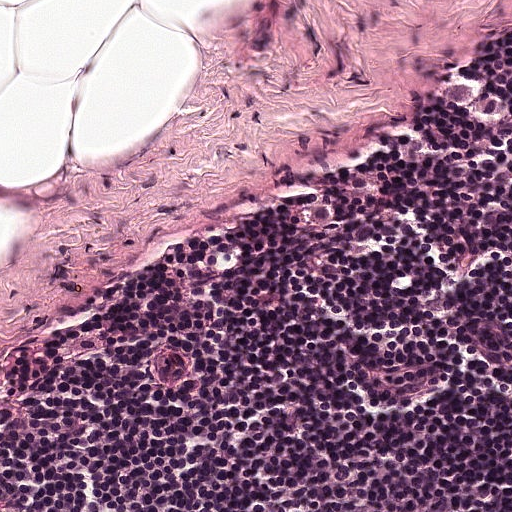
This is a crop of a whole-slide image: an H&E-stained breast-cancer sentinel lymph node section at roughly 20× magnification (the crop spans about 0.25 mm).